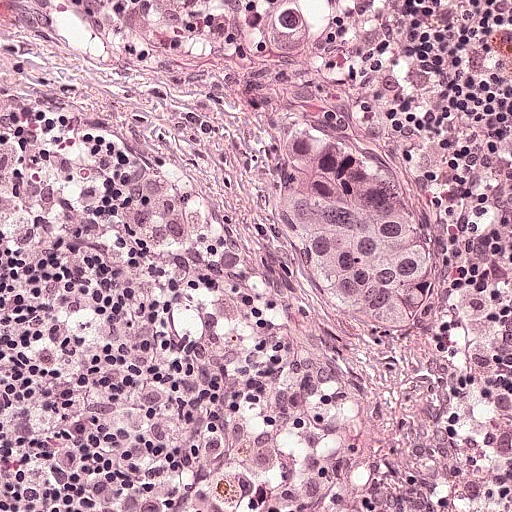
A 0.25-mm field of an H&E-stained sentinel lymph node from a breast-cancer patient (whole-slide image), shown at about 20×.
The outlined metastatic tumour's edge, as a closed clockwise path of 13 points: (276, 116), (322, 126), (372, 154), (420, 196), (436, 232), (438, 272), (414, 342), (393, 348), (365, 346), (309, 313), (301, 284), (245, 194), (260, 136).
About 10% of the image area is annotated as tumour.